Question: 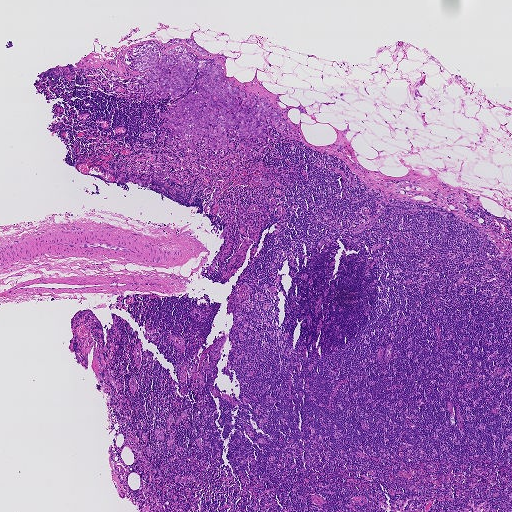
Lymph node section stained with H&E, from a whole-slide image of a breast-cancer sentinel node. Magnification about 2.5×, about 1.9 mm across the frame.
About how much of this crop is taken up by metastatic carcinoma?

Choices:
 (A) about 10% to 20%
 (B) none: no tumour is outlined
 (C) about 25% to 45%
 (D) about 50% or more
 (E) about 5% or less

Answer: (E) about 5% or less
Four metastatic tumour regions, each outlined as a closed clockwise path in crop pixels (x, y), largest first: region 1: (149, 42), (166, 54), (180, 45), (194, 59), (219, 60), (223, 77), (249, 100), (253, 94), (266, 96), (285, 108), (287, 121), (301, 139), (283, 136), (273, 124), (264, 141), (239, 138), (237, 125), (226, 131), (232, 150), (214, 151), (192, 139), (189, 146), (175, 130), (163, 127), (169, 119), (160, 115), (185, 94), (137, 97), (125, 85), (145, 71), (129, 68), (132, 48); region 2: (176, 38), (182, 39), (186, 38), (190, 39), (199, 46), (208, 51), (208, 53), (210, 53), (211, 54), (211, 56), (210, 56), (206, 56), (204, 56), (196, 50), (187, 44), (183, 43), (181, 44), (177, 43), (168, 47), (167, 46), (167, 44); region 3: (254, 176), (260, 176), (265, 179), (266, 180), (268, 181), (269, 180), (271, 180), (271, 182), (270, 184), (267, 185), (261, 184), (258, 181), (254, 180), (252, 179), (252, 177); region 4: (243, 140), (245, 142), (244, 145), (247, 145), (247, 147), (244, 150), (244, 151), (241, 156), (239, 156), (238, 154), (238, 152), (243, 148), (241, 142), (242, 141).
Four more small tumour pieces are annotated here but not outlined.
About 5% of the field is tumour.